Question: 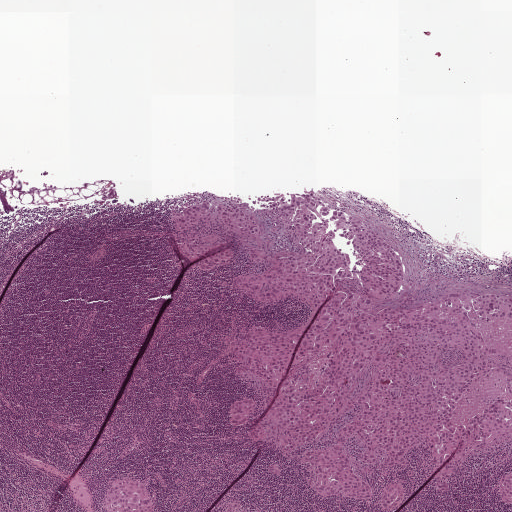
Which magnification is this H&E lymph node field most likely shown at?

Choices:
 (A) about 40×
 (B) about 20×
 (C) about 10×
 (D) about 2.5×
 (E) about 5×

Answer: (D) about 2.5×
H&E-stained section of a sentinel lymph node (breast cancer), from a whole-slide image, viewed at about 2.5×: the field is about 2.0 mm across.
Outlines of four tumour regions, largest first (closed clockwise paths, crop pixels): region 1: (303, 188), (399, 252), (412, 277), (400, 303), (511, 293), (511, 440), (469, 455), (444, 494), (417, 450), (393, 475), (355, 469), (367, 501), (320, 498), (300, 458), (334, 442), (359, 404), (287, 456), (247, 438), (262, 406), (242, 426), (227, 419), (232, 402), (267, 390), (217, 352), (242, 327), (289, 332), (308, 313), (240, 294), (236, 277), (272, 265), (226, 230), (236, 257), (212, 271), (170, 239), (171, 209), (214, 195), (243, 202), (288, 250), (253, 205); region 2: (128, 476), (139, 481), (147, 489), (155, 498), (157, 511), (102, 511), (101, 506), (103, 494), (109, 484), (120, 478); region 3: (511, 472), (511, 504), (508, 504), (500, 499), (498, 480), (505, 474); region 4: (236, 502), (253, 511), (225, 511), (227, 504).
About 25% of the image area is annotated as tumour.